H&E-stained section of a sentinel lymph node (breast cancer), from a whole-slide image, viewed at about 5×: the field is about 0.93 mm across.
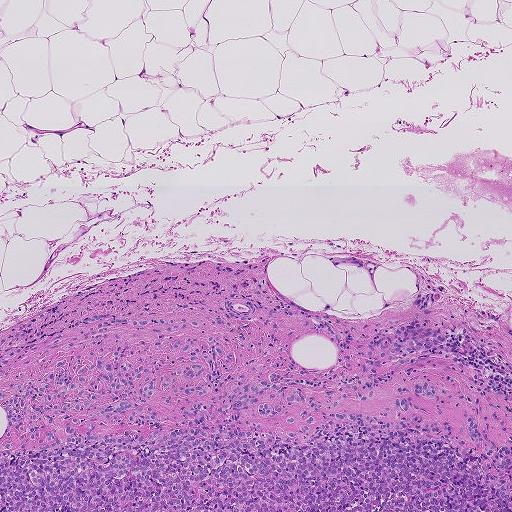
Question: Describe where the metastatic carcinoma lies in this crop.
Answer: Two metastatic tumour regions, each outlined as a closed clockwise path in crop pixels (x, y), largest first: region 1: (102, 311), (199, 320), (172, 335), (218, 332), (232, 374), (278, 362), (328, 402), (370, 338), (444, 329), (336, 409), (375, 414), (429, 380), (424, 422), (467, 441), (470, 409), (508, 448), (511, 511), (0, 511), (0, 388); region 2: (38, 342), (37, 348), (8, 364), (2, 376), (0, 377), (0, 354), (6, 354), (18, 347).
About 30% of this field is tumour.